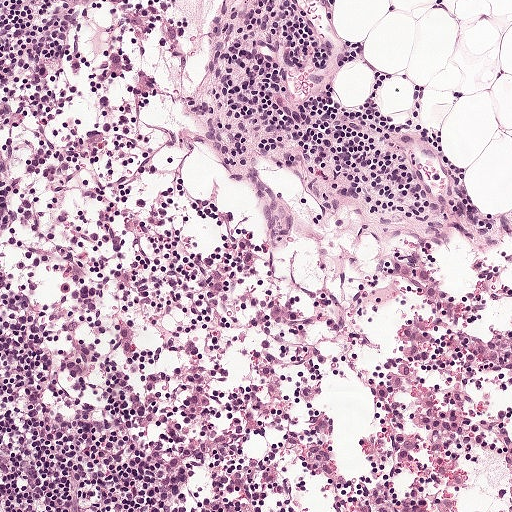
H&E-stained section of a sentinel lymph node (breast cancer), from a whole-slide image, viewed at about 10×: the field is about 0.5 mm across.